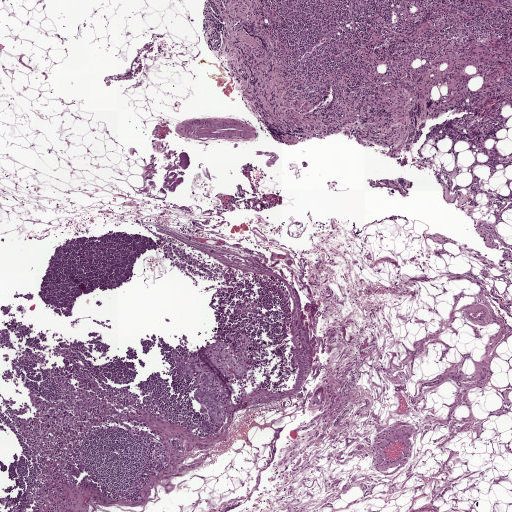
A 2.0-mm field of an H&E-stained sentinel lymph node from a breast-cancer patient (whole-slide image), shown at about 2.5×.
Boundaries of two metastatic tumour regions, simplified and listed clockwise, largest first: region 1: (237, 331), (244, 332), (253, 341), (254, 347), (248, 376), (243, 378), (235, 377), (228, 417), (222, 428), (217, 429), (210, 423), (207, 415), (201, 414), (197, 402), (192, 400), (193, 378), (176, 373), (171, 355), (175, 347), (182, 356), (187, 351); region 2: (232, 256), (241, 257), (245, 260), (241, 263), (230, 261).
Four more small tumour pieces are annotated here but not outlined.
Under 5% of this field is tumour.